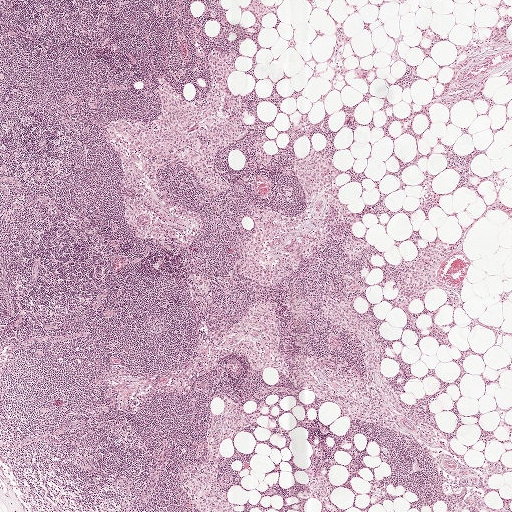
A 2.0-mm field of an H&E-stained sentinel lymph node from a breast-cancer patient (whole-slide image), shown at about 2.5×.